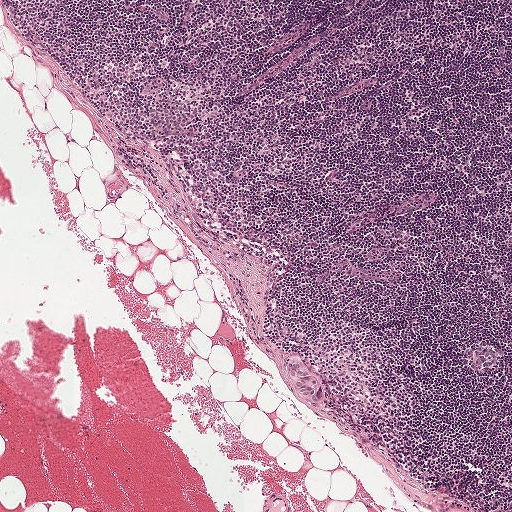
Lymph node section stained with H&E, from a whole-slide image of a breast-cancer sentinel node. Magnification about 5×, about 1 mm across the frame.
Metastatic tumour is annotated in this field.
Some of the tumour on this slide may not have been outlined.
The outlined metastatic tumour's edge, as a closed clockwise path of 11 points: (294, 352), (303, 355), (320, 377), (323, 386), (323, 394), (320, 403), (309, 402), (292, 391), (289, 379), (284, 370), (285, 358).
Under 5% of the image area is annotated as tumour.